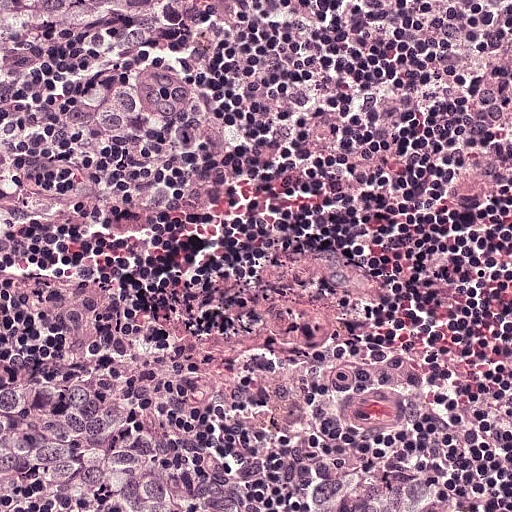
H&E-stained section of a sentinel lymph node (breast cancer), from a whole-slide image, viewed at about 20×: the field is about 0.25 mm across.
Question: Describe where the metastatic carcinoma lies in this crop.
Answer: One metastatic tumour region; its boundary, reduced to 18 corners and listed clockwise: (0, 0), (306, 0), (304, 104), (276, 226), (171, 339), (156, 416), (164, 432), (201, 444), (284, 452), (366, 486), (438, 484), (461, 511), (0, 511), (0, 394), (81, 344), (81, 289), (41, 266), (4, 272).
About 50% of the image area is annotated as tumour.